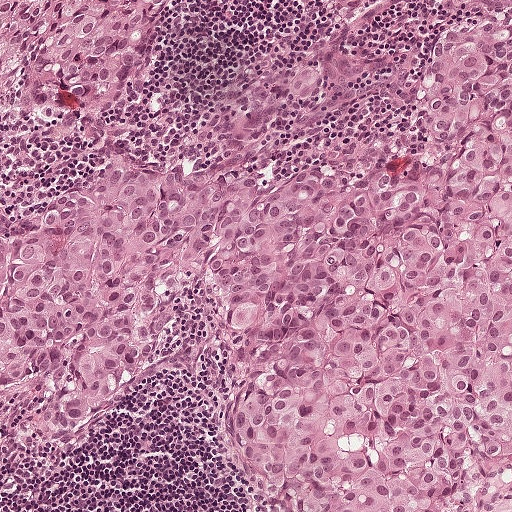
A 0.5-mm field of an H&E-stained sentinel lymph node from a breast-cancer patient (whole-slide image), shown at about 10×.
Question: Trace the edge of each tumour region in this crop, as (x, y) pixel points.
Answer: Boundaries of two metastatic tumour regions, simplified and listed clockwise, largest first: region 1: (376, 0), (334, 26), (403, 48), (411, 74), (258, 162), (311, 160), (416, 110), (446, 17), (511, 6), (511, 464), (446, 511), (287, 511), (227, 436), (238, 350), (202, 277), (122, 396), (50, 438), (0, 435), (0, 196), (148, 145), (250, 40); region 2: (0, 0), (177, 0), (140, 81), (46, 122), (0, 127).
The annotated tumour makes up about 75% of the crop.